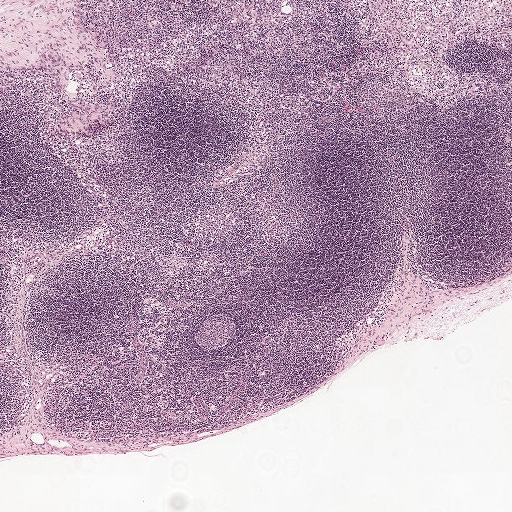
Lymph node section stained with H&E, from a whole-slide image of a breast-cancer sentinel node. Magnification about 2.5×, about 2.0 mm across the frame.